Lymph node section stained with H&E, from a whole-slide image of a breast-cancer sentinel node. Magnification about 20×, about 0.23 mm across the frame.
Image:
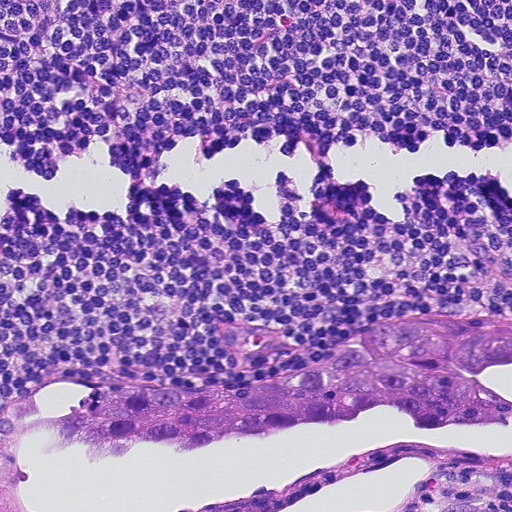
Question:
Does this lymph node field contain metastatic tumour?
Answer:
Yes.
The outlined metastatic tumour's edge, as a closed clockwise path of 16 points: (410, 312), (511, 320), (511, 369), (475, 376), (511, 400), (511, 417), (505, 421), (438, 429), (374, 408), (342, 421), (240, 439), (104, 446), (71, 438), (52, 415), (114, 382), (252, 386).
About 15% of this field is tumour.